This is a crop of a whole-slide image: an H&E-stained breast-cancer sentinel lymph node section at roughly 10× magnification (the crop spans about 0.46 mm).
Question: 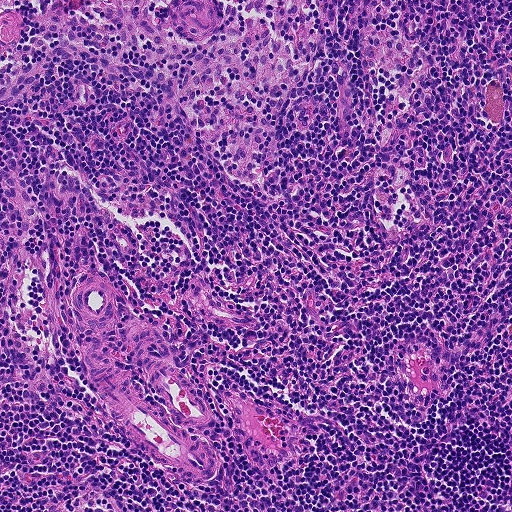
What fraction of the image area is metastatic tumour?

Choices:
 (A) about 10% to 20%
 (B) none: no tumour is outlined
 (C) about 50% or more
 (D) about 25% to 45%
 (E) about 5% or less

Answer: (B) none: no tumour is outlined
No metastatic tumour is outlined in this field.